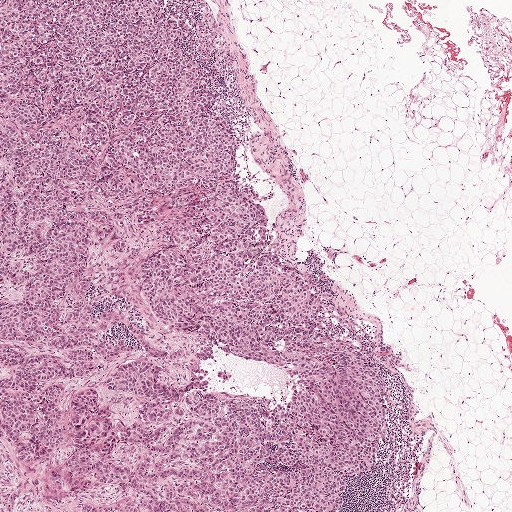
Lymph node section stained with H&E, from a whole-slide image of a breast-cancer sentinel node. Magnification about 2.5×, about 2.0 mm across the frame.
Metastatic tumour outline, simplified to 14 points and listed clockwise in crop pixels (x, y): (0, 0), (172, 0), (191, 57), (230, 118), (242, 170), (274, 218), (266, 247), (316, 283), (385, 370), (393, 434), (376, 471), (353, 480), (342, 511), (0, 511).
The annotated tumour makes up about 60% of the crop.